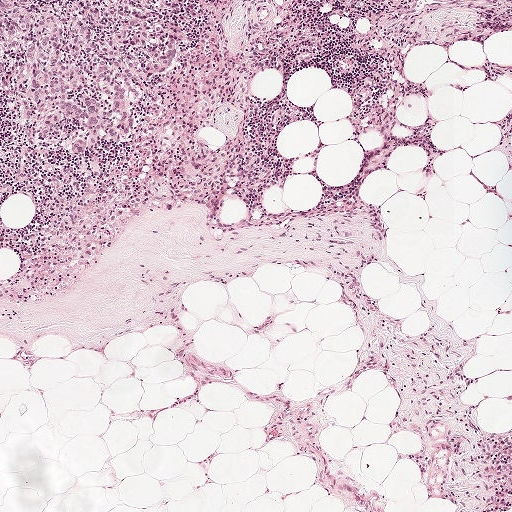
H&E-stained section of a sentinel lymph node (breast cancer), from a whole-slide image, viewed at about 5×: the field is about 1 mm across.
Metastatic tumour outline, simplified to 17 points and listed clockwise in crop pixels (x, y): (0, 0), (152, 0), (153, 8), (167, 14), (170, 38), (174, 27), (180, 30), (180, 51), (170, 69), (146, 75), (130, 135), (116, 139), (109, 126), (96, 151), (86, 156), (36, 143), (2, 90).
The annotated tumour makes up about 10% of the crop.